Image:
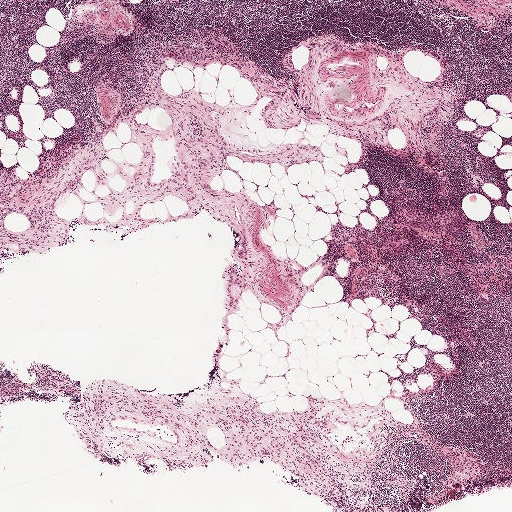
A 2.0-mm field of an H&E-stained sentinel lymph node from a breast-cancer patient (whole-slide image), shown at about 2.5×.
Question:
Is there metastatic carcinoma in this field?
Answer:
No: no metastatic tumour is outlined anywhere in this field.